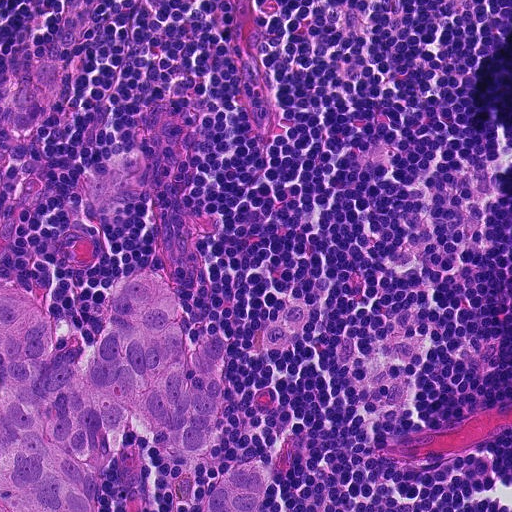
A 0.23-mm field of an H&E-stained sentinel lymph node from a breast-cancer patient (whole-slide image), shown at about 20×.
Question: Where is the metastatic tumour in this field? Give each region's outline as (x, y) pixel points.
Answer: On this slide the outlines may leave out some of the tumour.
The outlined metastatic tumour's edge, as a closed clockwise path of 15 points: (152, 268), (180, 300), (190, 339), (224, 325), (229, 388), (224, 428), (202, 464), (135, 415), (107, 511), (0, 511), (0, 285), (12, 282), (80, 330), (82, 364), (117, 288).
About 15% of the image area is annotated as tumour.